Image:
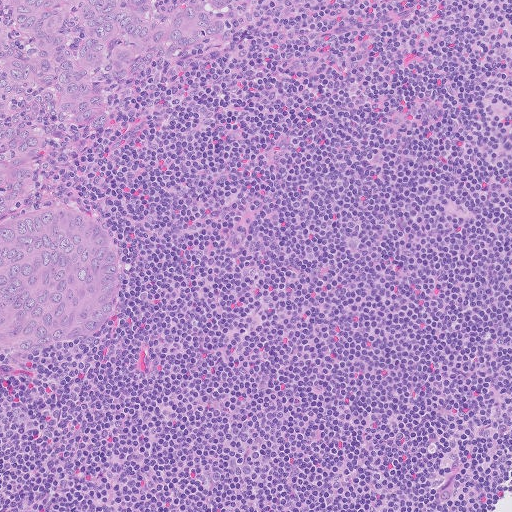
A 0.51-mm field of an H&E-stained sentinel lymph node from a breast-cancer patient (whole-slide image), shown at about 10×.
Question:
Which parts of this field are metastatic tumour?
Answer:
Metastatic tumour outline, simplified to 15 points and listed clockwise in crop pixels (x, y): (0, 0), (278, 0), (222, 46), (118, 79), (108, 122), (91, 134), (69, 128), (54, 144), (42, 187), (82, 204), (118, 235), (133, 276), (131, 298), (103, 330), (0, 370).
The annotated tumour makes up about 15% of the crop.